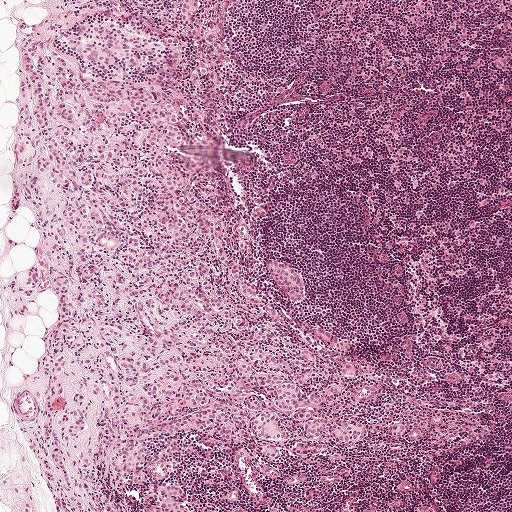
H&E-stained section of a sentinel lymph node (breast cancer), from a whole-slide image, viewed at about 5×: the field is about 1 mm across.
Four metastatic tumour regions, each outlined as a closed clockwise path in crop pixels (x, y), largest first: region 1: (56, 52), (176, 98), (174, 165), (218, 177), (200, 187), (231, 230), (270, 204), (244, 276), (281, 337), (327, 354), (314, 325), (369, 359), (316, 411), (366, 445), (275, 460), (194, 428), (146, 462), (193, 511), (58, 500), (40, 423), (62, 300), (14, 179), (28, 65); region 2: (219, 26), (226, 34), (224, 54), (218, 65), (214, 84), (207, 87), (194, 86), (192, 83), (192, 69), (206, 52), (207, 32), (212, 28); region 3: (277, 258), (285, 260), (287, 264), (298, 270), (302, 275), (304, 282), (304, 297), (300, 302), (294, 302), (285, 296), (270, 282), (267, 268), (270, 260); region 4: (201, 0), (201, 35), (197, 39), (182, 38), (176, 28), (184, 1).
About 35% of the image area is annotated as tumour.